A 0.5-mm field of an H&E-stained sentinel lymph node from a breast-cancer patient (whole-slide image), shown at about 10×.
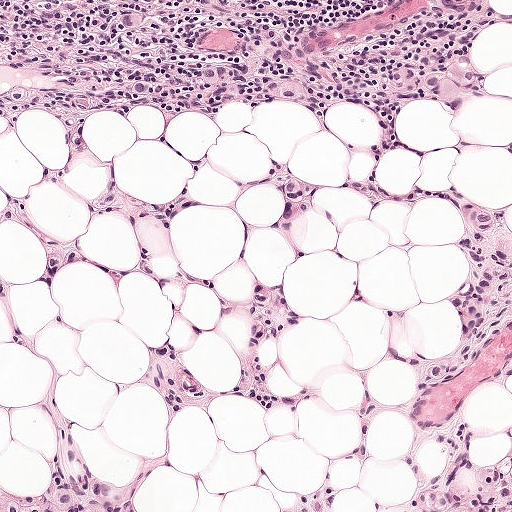
Boundaries of six metastatic tumour regions, simplified and listed clockwise, largest first: region 1: (0, 0), (283, 0), (328, 38), (428, 0), (511, 0), (511, 321), (448, 380), (400, 362), (450, 341), (462, 242), (440, 201), (342, 184), (369, 162), (355, 95), (323, 119), (266, 100), (169, 130), (101, 113), (74, 150), (48, 108), (0, 118); region 2: (288, 152), (318, 186), (313, 205), (296, 220), (300, 241), (285, 267), (274, 218), (282, 185), (230, 204), (160, 214), (170, 242), (145, 260), (144, 272), (123, 276), (117, 285), (103, 285), (83, 261), (62, 261), (48, 280), (19, 280), (10, 300), (25, 341), (2, 338), (0, 194), (46, 214), (70, 240), (124, 260), (118, 218), (80, 203), (80, 190), (110, 183), (113, 166), (135, 190), (168, 188), (182, 174), (198, 190), (224, 193), (241, 177), (263, 172), (272, 154); region 3: (284, 271), (281, 293), (296, 314), (262, 336), (259, 364), (267, 378), (280, 386), (315, 384), (310, 401), (292, 413), (262, 415), (246, 394), (234, 392), (205, 408), (191, 408), (184, 404), (179, 416), (165, 416), (151, 390), (136, 375), (137, 364), (148, 347), (162, 337), (176, 339), (192, 375), (233, 382), (231, 349), (242, 341), (244, 326), (239, 316), (202, 299), (198, 273), (242, 293), (250, 279), (272, 278); region 4: (462, 410), (471, 426), (467, 451), (474, 456), (488, 456), (503, 448), (503, 422), (511, 418), (511, 511), (392, 511), (403, 495), (440, 467), (440, 450), (436, 440), (432, 434), (426, 439), (422, 429), (439, 426); region 5: (65, 416), (72, 424), (80, 453), (100, 475), (113, 480), (122, 480), (131, 465), (142, 458), (149, 460), (150, 479), (129, 495), (128, 502), (132, 509), (149, 511), (0, 511), (0, 479), (18, 488), (47, 486), (57, 433); region 6: (322, 472), (323, 472), (323, 494), (328, 509), (330, 511), (298, 511), (298, 509), (298, 491), (305, 488), (316, 481), (319, 478).
The annotated tumour makes up about 45% of the crop.